Image:
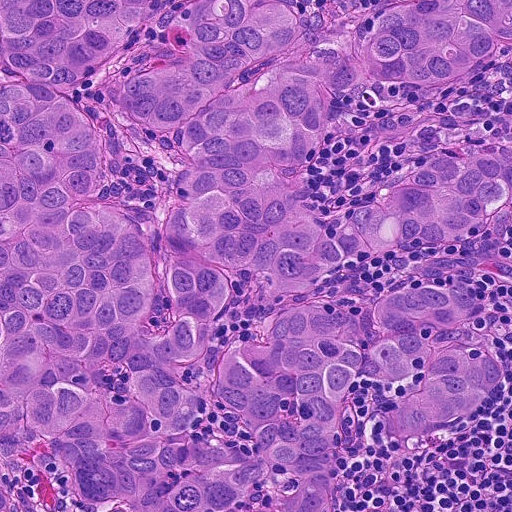
A 0.23-mm field of an H&E-stained sentinel lymph node from a breast-cancer patient (whole-slide image), shown at about 20×.
Question:
Does this lymph node field contain metastatic tumour?
Answer:
Yes.
Metastatic tumour outline, simplified to 23 points and listed clockwise in crop pixels (x, y): (0, 0), (150, 0), (114, 67), (163, 44), (171, 0), (511, 0), (511, 54), (368, 93), (316, 166), (318, 212), (442, 150), (511, 143), (511, 237), (470, 332), (511, 354), (502, 401), (399, 448), (373, 422), (400, 382), (362, 382), (339, 422), (335, 511), (0, 511).
About 85% of the image area is annotated as tumour.